Question: 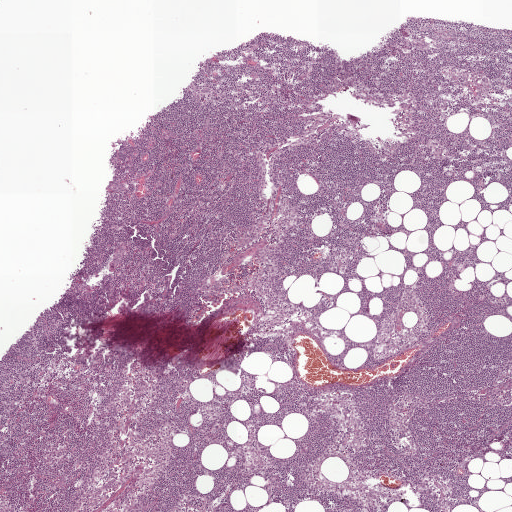
At roughly what magnification is this field shown?

Choices:
 (A) about 10×
 (B) about 40×
 (C) about 5×
 (D) about 2.5×
 (E) about 20×

Answer: (D) about 2.5×
H&E-stained section of a sentinel lymph node (breast cancer), from a whole-slide image, viewed at about 2.5×: the field is about 2.0 mm across.